Lymph node section stained with H&E, from a whole-slide image of a breast-cancer sentinel node. Magnification about 20×, about 0.25 mm across the frame.
Image:
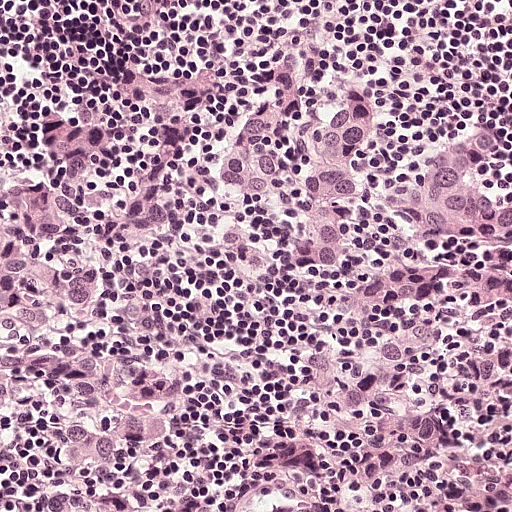
Question:
Which parts of this field are metastatic tumour?
Answer:
Metastatic tumour outline, simplified to 18 points and listed clockwise in crop pixels (x, y): (281, 62), (378, 74), (402, 98), (389, 122), (398, 219), (406, 178), (428, 146), (511, 124), (511, 166), (490, 182), (511, 189), (511, 511), (0, 511), (2, 184), (32, 166), (88, 161), (153, 196), (222, 172).
About 70% of the image area is annotated as tumour.